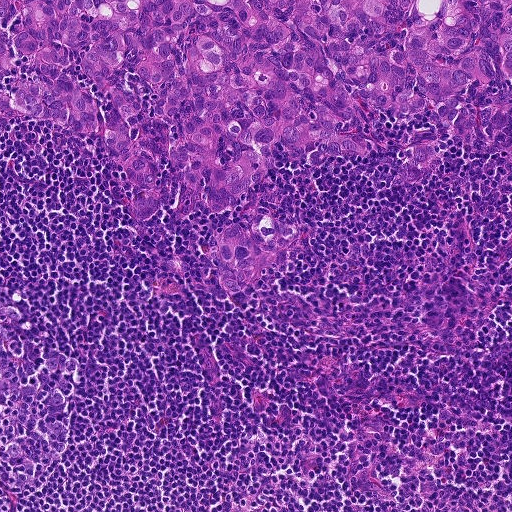
This is a crop of a whole-slide image: an H&E-stained breast-cancer sentinel lymph node section at roughly 10× magnification (the crop spans about 0.46 mm).
Metastatic tumour is annotated in this field.
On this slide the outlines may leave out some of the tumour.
Metastatic tumour outline, simplified to 23 points and listed clockwise in crop pixels (x, y): (0, 0), (511, 0), (511, 79), (469, 98), (510, 119), (496, 140), (375, 108), (438, 155), (416, 182), (389, 145), (310, 168), (281, 139), (238, 198), (302, 241), (232, 293), (212, 254), (238, 205), (192, 209), (170, 161), (163, 204), (133, 217), (99, 134), (0, 110).
The annotated tumour makes up about 30% of the crop.